H&E-stained section of a sentinel lymph node (breast cancer), from a whole-slide image, viewed at about 2.5×: the field is about 2.0 mm across.
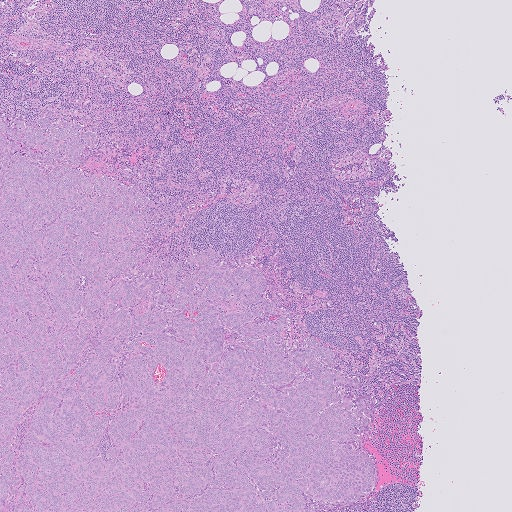
Question: Where is the metastatic tumour in this field?
Answer: Tumour region outline (a closed clockwise path, crop pixels): (73, 108), (101, 138), (91, 171), (132, 174), (169, 214), (149, 233), (151, 253), (181, 262), (180, 278), (195, 252), (246, 258), (290, 313), (286, 349), (318, 337), (374, 396), (362, 449), (377, 464), (377, 486), (329, 511), (0, 511), (0, 118), (34, 127).
Tumour covers about 40% of the frame.